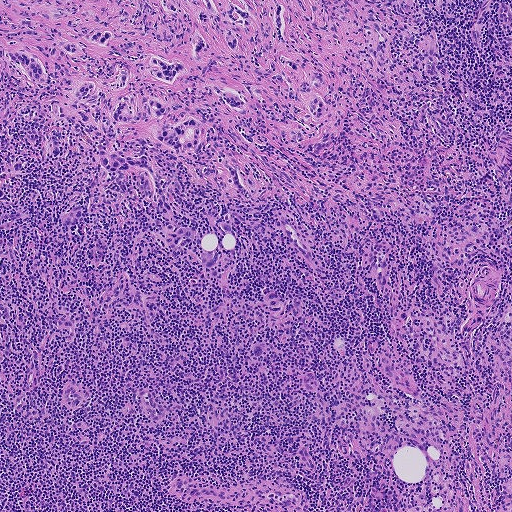
A 0.93-mm field of an H&E-stained sentinel lymph node from a breast-cancer patient (whole-slide image), shown at about 5×.
The eight largest tumour regions' boundaries, simplified and listed clockwise, largest first: region 1: (190, 0), (244, 0), (244, 4), (253, 18), (251, 26), (243, 29), (230, 25), (236, 31), (239, 40), (238, 48), (230, 53), (218, 30), (202, 25), (196, 18), (193, 1); region 2: (192, 116), (198, 121), (201, 129), (199, 145), (194, 152), (186, 154), (178, 153), (156, 140), (152, 133), (163, 121), (177, 123); region 3: (132, 92), (140, 93), (156, 98), (163, 102), (166, 110), (160, 116), (128, 122), (120, 122), (112, 119), (113, 111), (120, 96); region 4: (155, 182), (164, 191), (164, 196), (177, 223), (191, 230), (192, 237), (192, 245), (178, 253), (170, 253), (163, 238), (165, 231), (156, 203), (157, 196), (153, 189); region 5: (95, 144), (111, 146), (124, 155), (140, 155), (148, 158), (151, 165), (145, 170), (129, 168), (114, 172), (106, 170), (100, 165); region 6: (154, 55), (169, 60), (185, 62), (188, 70), (170, 85), (148, 73), (145, 66), (149, 58); region 7: (283, 55), (298, 62), (303, 69), (320, 98), (323, 114), (317, 116), (310, 113), (308, 105), (311, 94), (303, 96), (295, 92), (301, 77), (282, 64); region 8: (8, 50), (32, 55), (39, 60), (44, 66), (45, 74), (42, 81), (33, 82), (27, 78), (23, 71), (10, 61), (6, 54).
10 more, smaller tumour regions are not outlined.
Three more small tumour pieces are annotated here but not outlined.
The annotated tumour makes up about 5% of the crop.